Question: 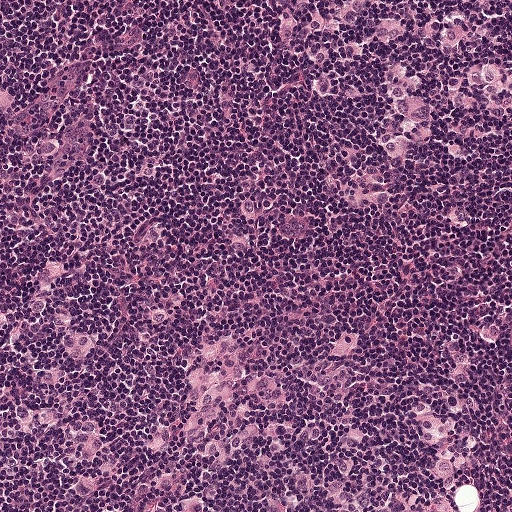
This is a crop of a whole-slide image: an H&E-stained breast-cancer sentinel lymph node section at roughly 10× magnification (the crop spans about 0.5 mm).
What fraction of the image area is metastatic tumour?

Choices:
 (A) none: no tumour is outlined
 (B) about 5% or less
 (C) about 25% to 45%
 (D) about 50% or more
 (E) about 10% to 20%

Answer: (C) about 25% to 45%
About 25% of the field is tumour.
Metastatic tumour outline, simplified to 8 points and listed clockwise in crop pixels (x, y): (0, 0), (511, 0), (511, 189), (370, 183), (254, 151), (197, 106), (139, 80), (0, 49).